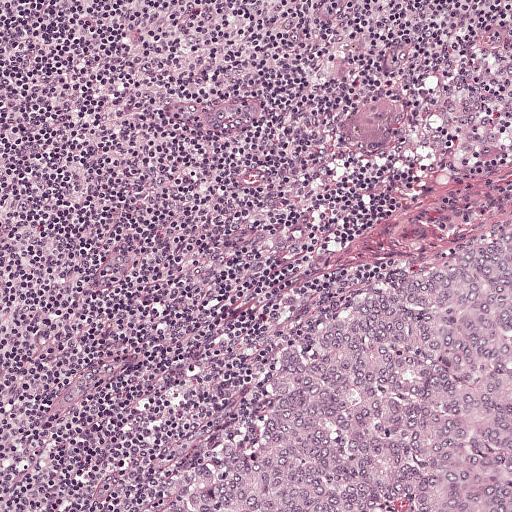
H&E-stained section of a sentinel lymph node (breast cancer), from a whole-slide image, viewed at about 10×: the field is about 0.5 mm across.
Metastatic tumour outline, simplified to 7 points and listed clockwise in crop pixels (x, y): (511, 222), (511, 511), (121, 511), (146, 494), (193, 406), (291, 352), (360, 292).
About 25% of the image area is annotated as tumour.